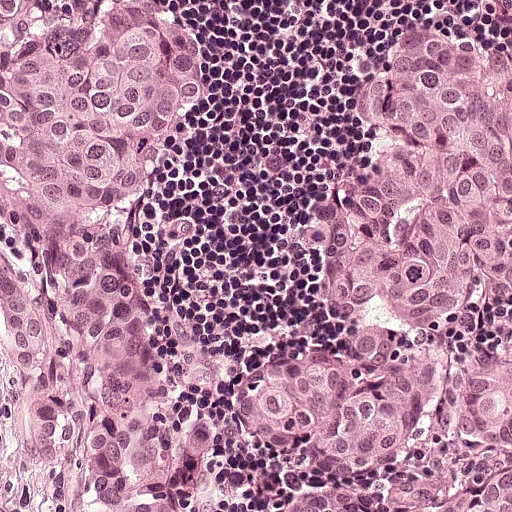
H&E-stained section of a sentinel lymph node (breast cancer), from a whole-slide image, viewed at about 20×: the field is about 0.25 mm across.
Question: Show where the tumour is in this image.
Answer: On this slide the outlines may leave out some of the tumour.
Outlines of two tumour regions, largest first (closed clockwise paths, crop pixels): region 1: (470, 23), (510, 64), (511, 511), (273, 511), (322, 473), (247, 437), (240, 396), (288, 350), (340, 337), (310, 316), (304, 268), (352, 160), (372, 62), (424, 30); region 2: (0, 0), (157, 0), (202, 82), (206, 130), (149, 244), (176, 332), (186, 446), (215, 510), (95, 511), (54, 418), (0, 351).
The annotated tumour makes up about 70% of the crop.